Image:
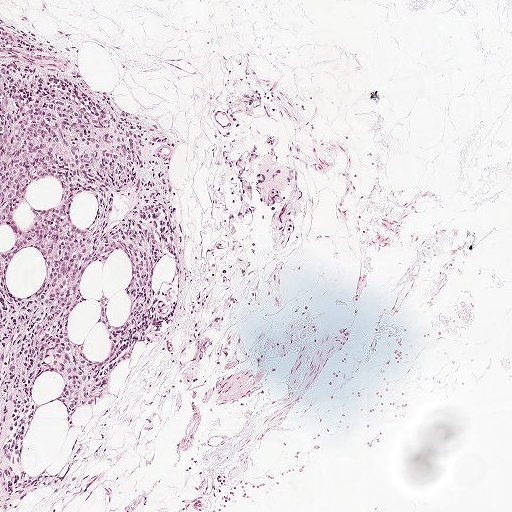
Lymph node section stained with H&E, from a whole-slide image of a breast-cancer sentinel node. Magnification about 5×, about 1 mm across the frame.
Question:
Is any metastatic breast cancer visible in this crop?
Answer:
Yes.
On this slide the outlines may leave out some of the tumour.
Metastatic tumour outline, simplified to 24 points and listed clockwise in crop pixels (x, y): (0, 25), (29, 64), (104, 102), (138, 137), (139, 164), (112, 199), (108, 229), (142, 198), (174, 215), (172, 249), (152, 272), (156, 328), (114, 366), (106, 399), (70, 422), (59, 375), (35, 378), (38, 416), (17, 454), (28, 485), (0, 506), (0, 252), (14, 241), (0, 227).
The outline encloses four non-tumour holes totalling about 15% of the region's area.
The annotated tumour makes up about 15% of the crop.

Image:
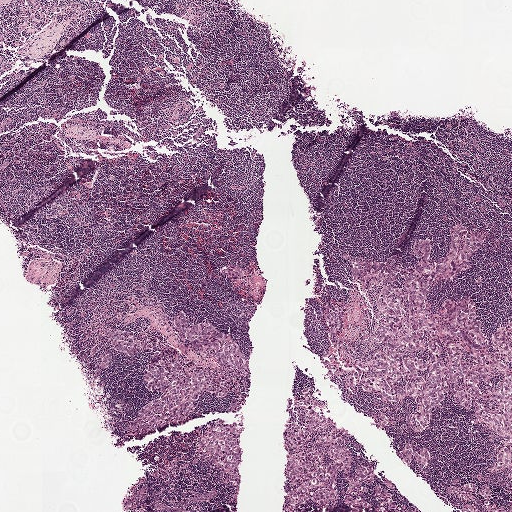
H&E-stained section of a sentinel lymph node (breast cancer), from a whole-slide image, viewed at about 2.5×: the field is about 2.0 mm across.
Question:
Is any metastatic breast cancer visible in this crop?
Answer:
Yes.
Boundaries of seven metastatic tumour regions, simplified and listed clockwise, largest first: region 1: (456, 222), (494, 235), (471, 267), (425, 300), (436, 311), (470, 300), (477, 331), (511, 326), (511, 492), (495, 474), (508, 437), (473, 413), (448, 398), (418, 429), (413, 399), (361, 388), (377, 355), (376, 316), (351, 251), (417, 262), (426, 239), (438, 260), (453, 250); region 2: (306, 388), (328, 402), (314, 411), (357, 441), (361, 448), (356, 454), (393, 482), (393, 495), (404, 509), (419, 511), (378, 511), (367, 488), (370, 511), (350, 511), (342, 501), (340, 470), (336, 497), (319, 511), (281, 511), (288, 452), (283, 433), (296, 409), (295, 390); region 3: (184, 311), (190, 323), (206, 319), (232, 340), (247, 364), (235, 380), (245, 383), (240, 407), (228, 409), (233, 391), (220, 396), (196, 391), (194, 406), (182, 417), (128, 431), (129, 418), (162, 393), (149, 390), (144, 381), (157, 350), (145, 346), (129, 356), (116, 349), (102, 366), (101, 357), (112, 346), (102, 331), (126, 330), (135, 340), (161, 343), (195, 365), (216, 368), (216, 359), (193, 349), (178, 331), (175, 316); region 4: (330, 302), (346, 307), (342, 328), (338, 337), (354, 338), (356, 342), (353, 362), (359, 364), (362, 370), (362, 375), (356, 381), (355, 394), (350, 391), (345, 374), (340, 373), (330, 377), (323, 366), (324, 357), (330, 354), (333, 348), (322, 316), (326, 303); region 5: (217, 420), (222, 420), (226, 424), (236, 423), (242, 428), (240, 438), (241, 452), (237, 465), (239, 476), (235, 480), (228, 480), (223, 477), (222, 469), (197, 456), (199, 443); region 6: (480, 475), (481, 479), (490, 487), (492, 503), (500, 508), (511, 507), (511, 511), (467, 511), (468, 504), (466, 500), (452, 496), (448, 485), (454, 479); region 7: (231, 263), (237, 268), (252, 268), (252, 274), (247, 278), (246, 286), (241, 288), (232, 280), (220, 274), (220, 270).
The annotated tumour makes up about 15% of the crop.

Image:
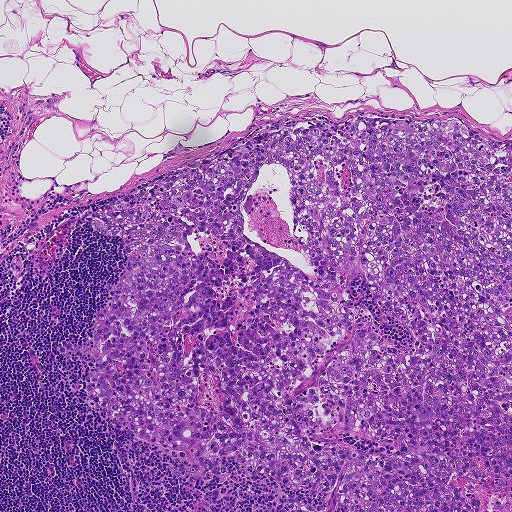
H&E-stained section of a sentinel lymph node (breast cancer), from a whole-slide image, viewed at about 5×: the field is about 0.93 mm across.
Question:
Is any metastatic breast cancer visible in this crop?
Answer:
Yes.
One metastatic tumour region; its boundary, reduced to 22 corners and listed clockwise: (441, 118), (511, 140), (511, 511), (272, 511), (288, 491), (326, 503), (223, 456), (224, 476), (178, 476), (169, 467), (190, 462), (86, 404), (94, 356), (57, 349), (64, 340), (93, 346), (105, 284), (126, 258), (120, 237), (87, 224), (91, 214), (252, 139).
Tumour covers about 55% of the frame.

Image:
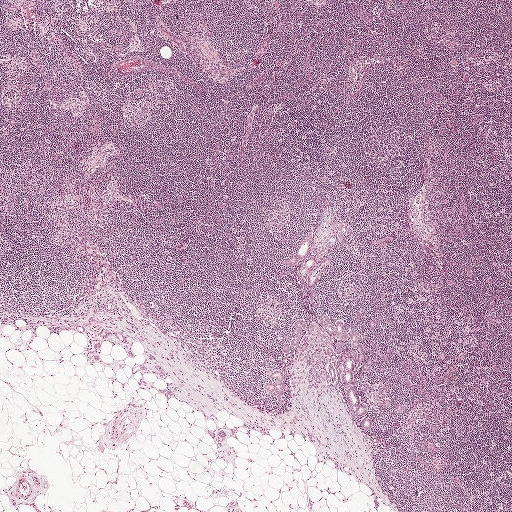
Lymph node section stained with H&E, from a whole-slide image of a breast-cancer sentinel node. Magnification about 2.5×, about 2.0 mm across the frame.
Question:
Is any metastatic breast cancer visible in this crop?
Answer:
Yes.
Outlines of seven tumour regions, largest first (closed clockwise paths, crop pixels): region 1: (323, 315), (343, 322), (346, 332), (354, 328), (361, 331), (372, 368), (368, 374), (361, 374), (361, 379), (371, 387), (370, 392), (358, 391), (368, 406), (371, 428), (363, 428), (347, 411), (338, 382), (312, 389), (306, 384), (305, 369), (296, 360), (292, 374), (285, 382), (286, 404), (280, 404), (265, 393), (264, 380), (272, 379), (266, 372), (268, 367), (289, 374), (291, 358), (282, 351), (287, 343), (292, 352), (296, 320), (315, 320); region 2: (322, 227), (323, 230), (335, 238), (335, 244), (330, 246), (328, 251), (322, 253), (311, 268), (303, 275), (300, 275), (299, 272), (313, 249), (318, 245), (318, 241), (322, 236), (319, 230); region 3: (308, 230), (312, 232), (312, 237), (306, 260), (291, 268), (283, 264), (294, 254); region 4: (330, 255), (332, 257), (319, 277), (315, 287), (310, 289), (305, 284), (306, 276), (310, 269); region 5: (375, 382), (378, 384), (379, 383), (381, 383), (384, 386), (384, 389), (383, 393), (380, 395), (375, 395), (380, 399), (380, 402), (379, 403), (372, 401), (369, 402), (368, 401), (368, 395), (370, 392), (374, 390), (373, 385); region 6: (335, 221), (342, 222), (345, 226), (344, 241), (342, 242), (337, 240), (336, 234), (333, 233), (334, 226), (333, 224); region 7: (311, 289), (314, 289), (320, 297), (320, 304), (319, 307), (316, 307), (312, 305), (309, 300), (309, 294).
Region 7 encloses a non-tumour hole of about 20% of its area.
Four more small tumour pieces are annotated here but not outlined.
Tumour covers about 5% of the frame.